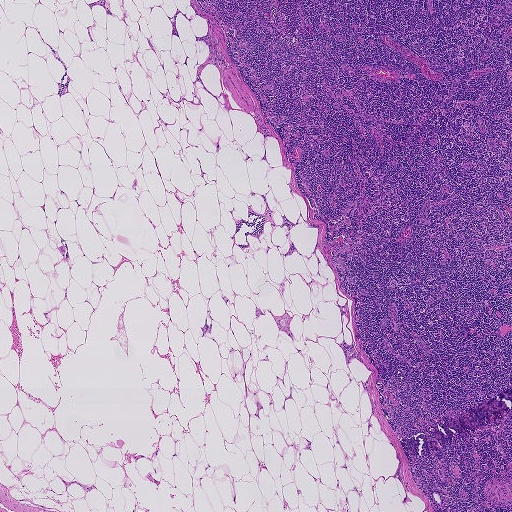
A 1.9-mm field of an H&E-stained sentinel lymph node from a breast-cancer patient (whole-slide image), shown at about 2.5×.